Question: 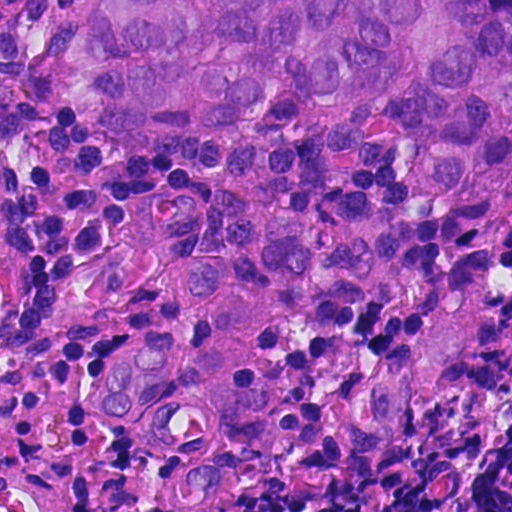
Which magnification is this H&E lymph node field most likely shown at?

Choices:
 (A) about 20×
 (B) about 10×
 (C) about 5×
 (D) about 2.5×
 (E) about 40×

Answer: (E) about 40×
H&E-stained section of a sentinel lymph node (breast cancer), from a whole-slide image, viewed at about 40×: the field is about 0.12 mm across.
Boundaries of two metastatic tumour regions, simplified and listed clockwise, largest first: region 1: (86, 0), (511, 0), (511, 196), (477, 205), (441, 199), (413, 174), (407, 138), (337, 150), (308, 126), (273, 122), (242, 142), (101, 137), (55, 81), (47, 46); region 2: (173, 183), (203, 203), (182, 226), (175, 255), (206, 250), (233, 260), (229, 290), (180, 328), (185, 358), (135, 435), (105, 431), (90, 404), (94, 373), (163, 299), (160, 269), (129, 215), (143, 187).
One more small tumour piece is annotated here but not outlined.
About 30% of this field is tumour.